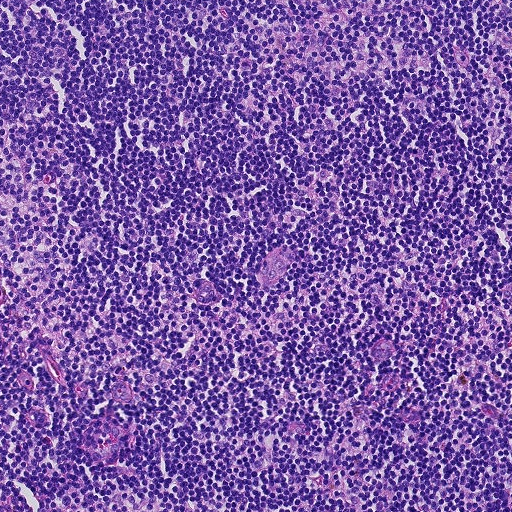
A 0.46-mm field of an H&E-stained sentinel lymph node from a breast-cancer patient (whole-slide image), shown at about 10×.
Question: Is any metastatic breast cancer visible in this crop?
Answer: No: no metastatic tumour is outlined anywhere in this field.